Lymph node section stained with H&E, from a whole-slide image of a breast-cancer sentinel node. Magnification about 10×, about 0.5 mm across the frame.
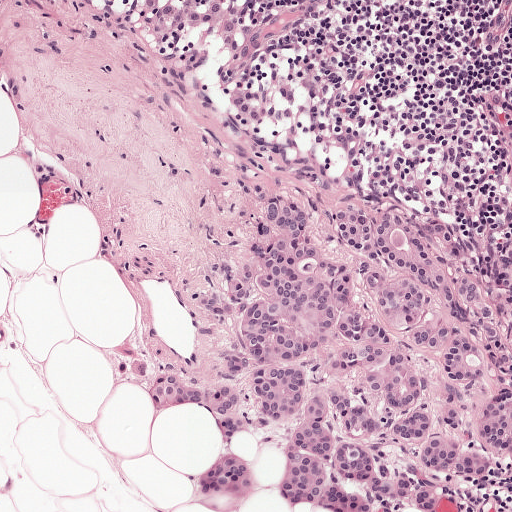
Boundaries of two metastatic tumour regions, simplified and listed clockwise, largest first: region 1: (273, 193), (348, 262), (362, 312), (427, 374), (414, 409), (465, 452), (481, 402), (511, 388), (511, 456), (428, 474), (425, 511), (292, 508), (285, 446), (312, 398), (411, 411), (361, 369), (330, 375), (356, 340), (335, 327), (287, 366), (305, 392), (279, 420), (252, 396), (266, 367), (237, 375), (233, 451), (254, 486), (210, 496), (197, 482), (223, 415), (156, 415), (131, 362), (215, 382), (246, 350), (242, 322), (196, 296), (220, 290), (224, 260), (261, 292), (257, 226); region 2: (368, 200), (436, 220), (451, 228), (461, 244), (480, 294), (501, 323), (511, 323), (511, 380), (504, 386), (488, 380), (487, 364), (470, 391), (462, 426), (449, 430), (442, 420), (448, 385), (439, 370), (441, 352), (416, 348), (383, 319), (356, 254), (335, 225), (336, 207).
The annotated tumour makes up about 25% of the crop.